Question: 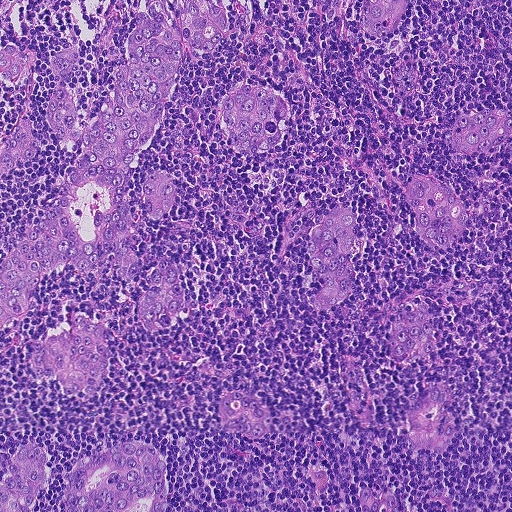
A 0.46-mm field of an H&E-stained sentinel lymph node from a breast-cancer patient (whole-slide image), shown at about 10×.
What fraction of the image area is metastatic tumour?

Choices:
 (A) about 50% or more
 (B) about 10% to 20%
 (C) none: no tumour is outlined
 (D) about 25% to 45%
 (E) about 5% or less

Answer: (D) about 25% to 45%
The eight largest tumour regions' boundaries, simplified and listed clockwise, largest first: region 1: (177, 0), (224, 5), (226, 34), (214, 50), (184, 46), (166, 106), (127, 189), (137, 239), (129, 245), (138, 262), (132, 281), (122, 282), (115, 263), (106, 259), (91, 274), (72, 268), (53, 272), (34, 295), (39, 304), (0, 335), (0, 262), (34, 226), (88, 150), (75, 154), (59, 144), (46, 116), (56, 52), (77, 48), (65, 84), (76, 122), (84, 128), (110, 96), (120, 67), (129, 63), (125, 44), (138, 12), (147, 14), (152, 1), (162, 4), (172, 21); region 2: (132, 441), (143, 442), (152, 445), (160, 453), (167, 474), (166, 511), (65, 511), (63, 492), (70, 472), (84, 457), (94, 457); region 3: (81, 311), (103, 322), (106, 330), (107, 369), (104, 384), (95, 396), (86, 396), (80, 392), (65, 395), (56, 380), (41, 380), (29, 369), (24, 354), (25, 346), (30, 340), (59, 334); region 4: (247, 84), (267, 88), (284, 101), (289, 110), (289, 121), (282, 142), (274, 150), (254, 154), (234, 150), (226, 143), (219, 112), (220, 102), (228, 93), (236, 87); region 5: (336, 206), (347, 207), (356, 213), (358, 224), (358, 234), (348, 252), (355, 273), (355, 284), (342, 300), (323, 309), (312, 309), (307, 299), (314, 298), (320, 289), (318, 278), (310, 270), (306, 237), (325, 212); region 6: (414, 174), (424, 174), (444, 180), (464, 204), (467, 214), (466, 224), (464, 234), (450, 249), (430, 246), (420, 240), (415, 231), (412, 210), (404, 200), (404, 193); region 7: (37, 442), (46, 450), (49, 462), (47, 473), (32, 506), (32, 511), (0, 511), (0, 450), (14, 450), (25, 444); region 8: (168, 257), (176, 264), (186, 306), (185, 316), (172, 332), (161, 333), (150, 332), (142, 326), (134, 306), (138, 296), (147, 290), (145, 286), (145, 276), (154, 271), (158, 262).
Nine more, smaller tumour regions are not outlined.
About 25% of the field is tumour.